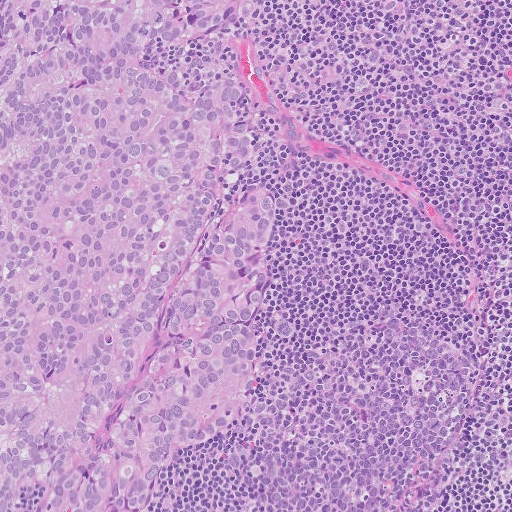
A 0.51-mm field of an H&E-stained sentinel lymph node from a breast-cancer patient (whole-slide image), shown at about 10×.
The outlined metastatic tumour's edge, as a closed clockwise path of 13 points: (0, 0), (243, 0), (242, 21), (170, 58), (250, 81), (278, 228), (261, 309), (294, 331), (262, 343), (237, 434), (192, 452), (151, 510), (0, 511).
The annotated tumour makes up about 50% of the crop.